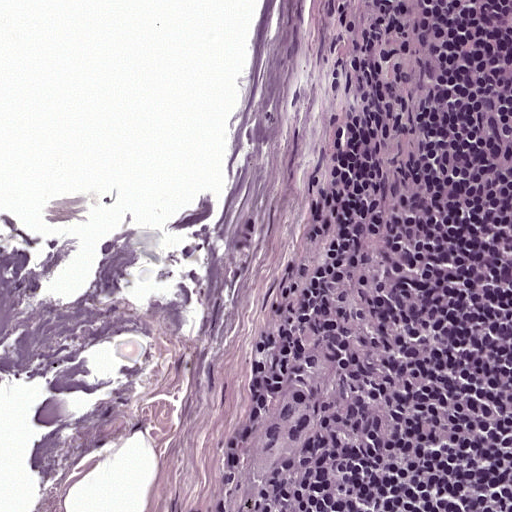
H&E-stained section of a sentinel lymph node (breast cancer), from a whole-slide image, viewed at about 20×: the field is about 0.25 mm across.
Tumour region outline (a closed clockwise path, crop pixels): (302, 378), (316, 398), (316, 434), (270, 479), (236, 502), (244, 445), (268, 407).
Under 5% of the image area is annotated as tumour.